Question: 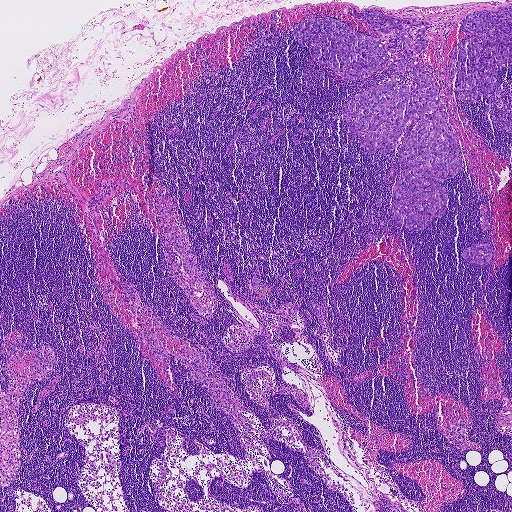
Lymph node section stained with H&E, from a whole-slide image of a breast-cancer sentinel node. Magnification about 2.5×, about 1.9 mm across the frame.
Estimate the proportion of this field that is metastatic tumour.

Choices:
 (A) about 25% to 45%
 (B) about 10% to 20%
 (C) about 5% or less
 (D) none: no tumour is outlined
 (E) about 50% or more

Answer: (B) about 10% to 20%
About 10% of the field is tumour.
Four metastatic tumour regions, each outlined as a closed clockwise path in crop pixels (x, y), largest first: region 1: (354, 7), (431, 24), (422, 36), (428, 46), (417, 58), (434, 75), (446, 132), (462, 158), (460, 173), (438, 184), (449, 200), (443, 216), (420, 231), (396, 225), (390, 202), (404, 133), (386, 154), (378, 148), (368, 153), (359, 135), (348, 138), (356, 115), (342, 113), (346, 103), (391, 78), (413, 88), (413, 74), (383, 67), (350, 79), (317, 64), (292, 29), (317, 18), (342, 22), (381, 42), (391, 36), (350, 15); region 2: (511, 4), (511, 66), (501, 67), (494, 89), (478, 101), (468, 103), (462, 101), (454, 89), (456, 73), (451, 83), (448, 66), (455, 47), (487, 30), (472, 34), (463, 32), (461, 22), (463, 16), (475, 10), (496, 11); region 3: (477, 244), (489, 244), (491, 252), (491, 261), (484, 265), (471, 264), (461, 256), (464, 248); region 4: (485, 213), (487, 214), (488, 217), (489, 228), (488, 230), (484, 230), (482, 229), (480, 226), (480, 216), (481, 214).